Question: 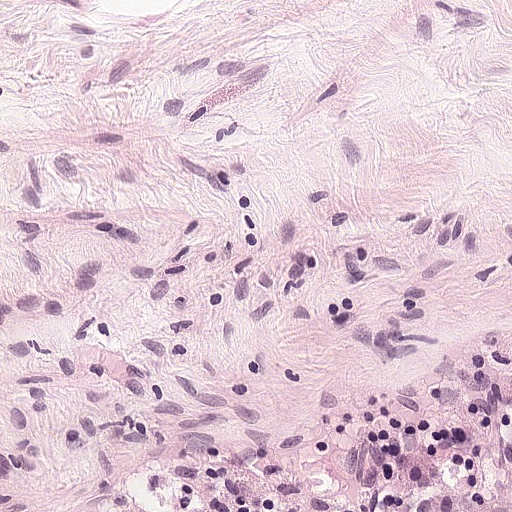
At roughly what magnification is this field shown?

Choices:
 (A) about 40×
 (B) about 10×
 (C) about 2.5×
 (D) about 20×
 (E) about 5×

Answer: (D) about 20×
This is a crop of a whole-slide image: an H&E-stained breast-cancer sentinel lymph node section at roughly 20× magnification (the crop spans about 0.25 mm).